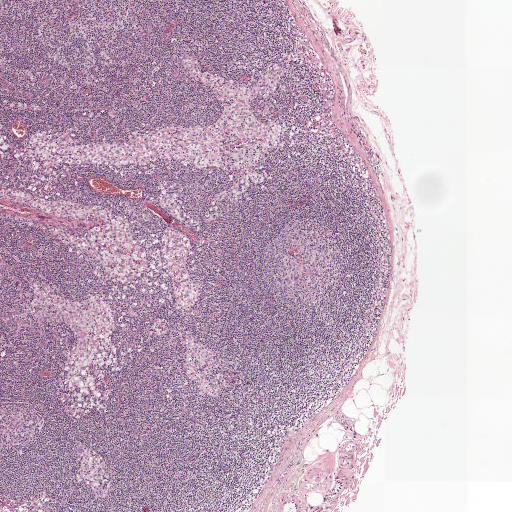
Lymph node section stained with H&E, from a whole-slide image of a breast-cancer sentinel node. Magnification about 2.5×, about 2.0 mm across the frame.